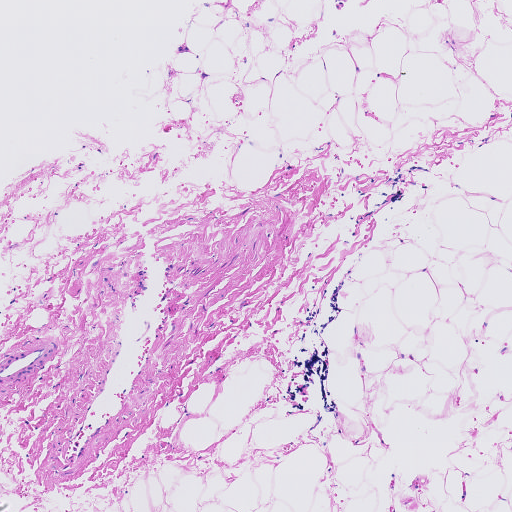
Lymph node section stained with H&E, from a whole-slide image of a breast-cancer sentinel node. Magnification about 5×, about 0.93 mm across the frame.